Image:
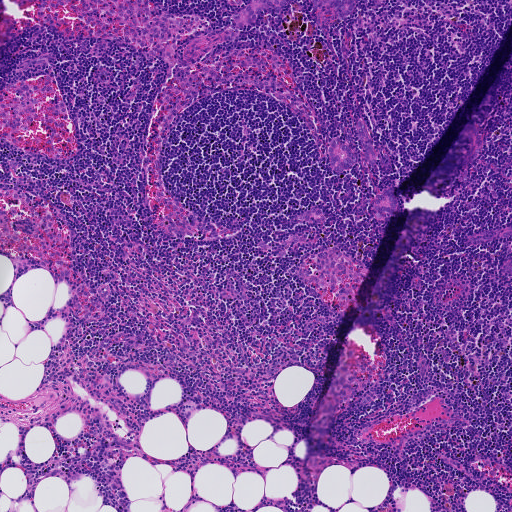
A 0.93-mm field of an H&E-stained sentinel lymph node from a breast-cancer patient (whole-slide image), shown at about 5×.
Question:
Where is the metastatic tumour in this field?
Answer:
Outlines of six tumour regions, largest first (closed clockwise paths, crop pixels): region 1: (251, 0), (286, 0), (286, 6), (278, 13), (269, 9), (251, 24), (242, 27), (237, 27), (231, 19), (232, 14), (246, 7); region 2: (334, 138), (348, 144), (354, 157), (352, 166), (345, 172), (336, 173), (329, 159), (327, 150), (330, 140); region 3: (385, 189), (390, 189), (396, 197), (398, 206), (396, 216), (392, 218), (388, 214), (383, 215), (380, 218), (375, 217), (373, 202), (378, 194); region 4: (313, 0), (354, 1), (353, 11), (345, 17), (340, 18), (334, 14), (325, 10), (320, 10), (316, 13); region 5: (358, 119), (363, 120), (375, 152), (375, 161), (374, 165), (369, 165), (362, 146), (357, 138); region 6: (314, 207), (322, 210), (324, 214), (325, 220), (323, 223), (318, 223), (314, 220), (296, 220), (297, 216), (301, 213).
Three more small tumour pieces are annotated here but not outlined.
Tumour covers under 5% of the frame.